A 1-mm field of an H&E-stained sentinel lymph node from a breast-cancer patient (whole-slide image), shown at about 5×.
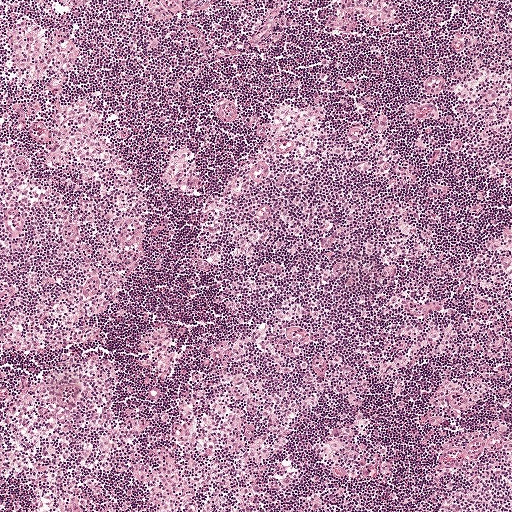
Question: Is any metastatic breast cancer visible in this crop?
Answer: No, this field holds no outlined metastasis.